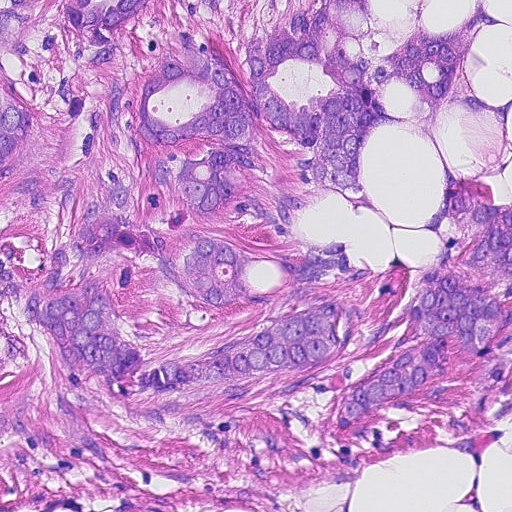
Lymph node section stained with H&E, from a whole-slide image of a breast-cancer sentinel node. Magnification about 20×, about 0.23 mm across the frame.
One metastatic tumour region; its boundary, reduced to 23 corners and listed clockwise: (0, 0), (371, 0), (387, 33), (486, 0), (505, 22), (467, 64), (506, 126), (396, 83), (411, 128), (360, 160), (382, 216), (338, 196), (302, 222), (428, 267), (444, 156), (496, 184), (506, 383), (331, 437), (395, 350), (178, 402), (104, 399), (54, 351), (9, 412).
About 70% of this field is tumour.